Question: 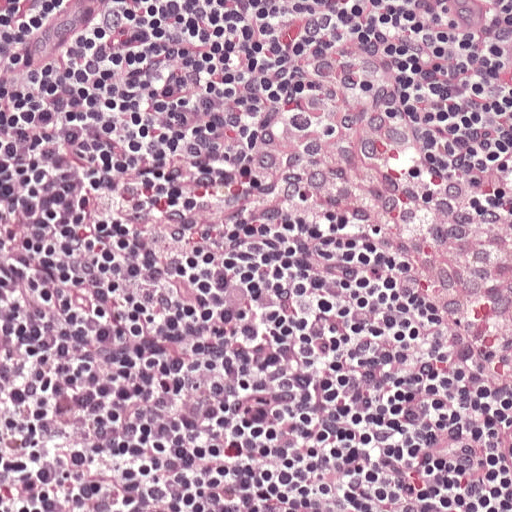
At roughly what magnification is this field shown?

Choices:
 (A) about 20×
 (B) about 40×
 (C) about 5×
 (D) about 10×
 (E) about 2.5×

Answer: (A) about 20×
A 0.25-mm field of an H&E-stained sentinel lymph node from a breast-cancer patient (whole-slide image), shown at about 20×.